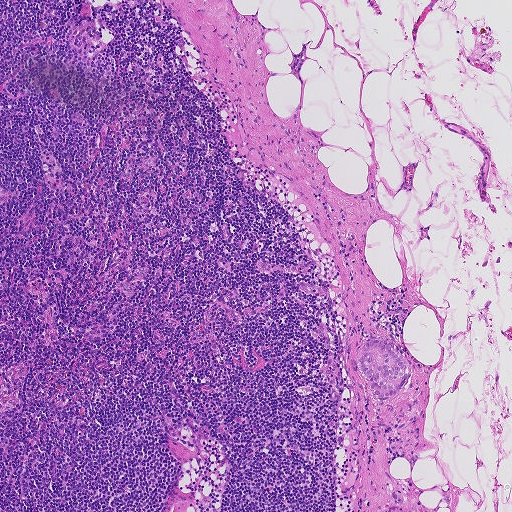
This is a crop of a whole-slide image: an H&E-stained breast-cancer sentinel lymph node section at roughly 5× magnification (the crop spans about 0.93 mm).
Metastatic tumour outline, simplified to 11 points and listed clockwise in crop pixels (x, y): (370, 340), (383, 340), (395, 345), (408, 367), (408, 380), (402, 391), (391, 399), (378, 399), (359, 372), (356, 364), (364, 343).
Under 5% of the image area is annotated as tumour.